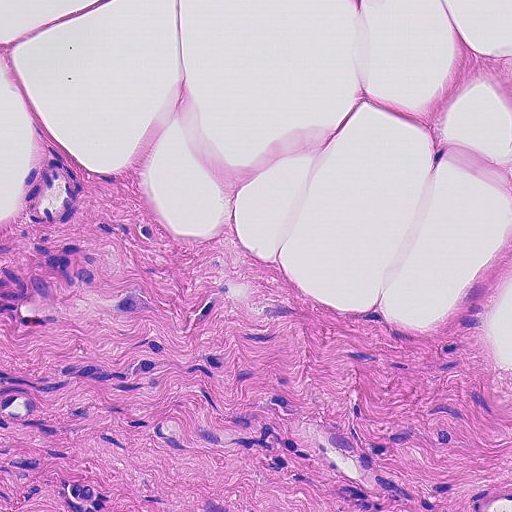
H&E-stained section of a sentinel lymph node (breast cancer), from a whole-slide image, viewed at about 20×: the field is about 0.23 mm across.
One metastatic tumour region; its boundary, reduced to 12 corners and listed clockwise: (47, 146), (64, 160), (162, 302), (223, 336), (333, 432), (419, 475), (507, 475), (511, 511), (0, 511), (0, 230), (22, 203), (28, 170).
About 30% of this field is tumour.